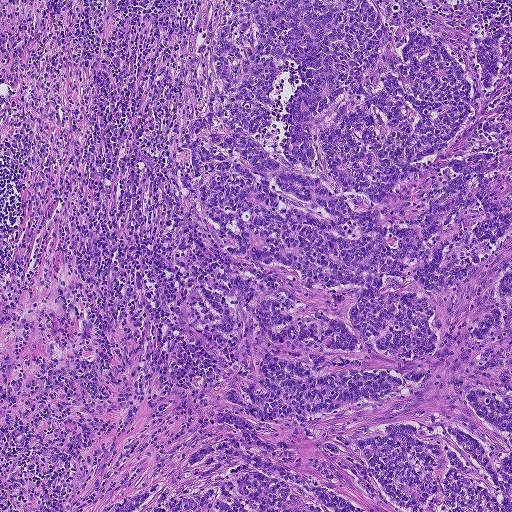
Lymph node section stained with H&E, from a whole-slide image of a breast-cancer sentinel node. Magnification about 5×, about 0.93 mm across the frame.
Question: Does this lymph node field contain metastatic tumour?
Answer: Yes.
Tumour region outline (a closed clockwise path, crop pixels): (511, 0), (511, 511), (85, 511), (129, 441), (217, 367), (168, 330), (152, 286), (153, 278), (183, 295), (221, 260), (173, 186), (166, 148), (194, 56), (197, 2).
Tumour covers about 65% of the frame.